A 0.25-mm field of an H&E-stained sentinel lymph node from a breast-cancer patient (whole-slide image), shown at about 20×.
Image:
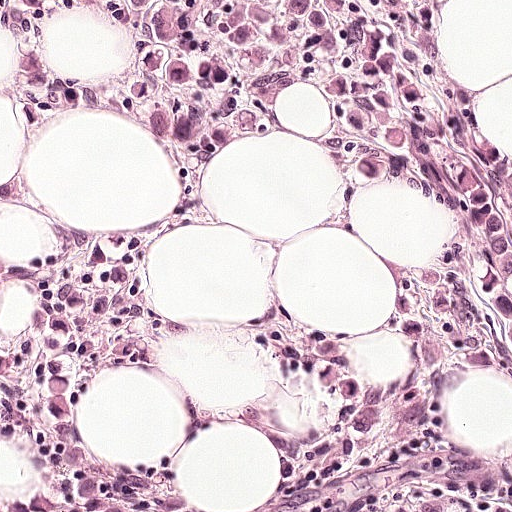
Question:
Outline the metastatic carcinoma in this image, as closed paths of (x, y) pixel coordinates.
Answer:
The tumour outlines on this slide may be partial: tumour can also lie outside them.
The outlined metastatic tumour's edge, as a closed clockwise path of 22 points: (440, 0), (438, 43), (454, 80), (478, 91), (475, 116), (493, 148), (511, 152), (511, 195), (480, 220), (448, 222), (384, 175), (341, 186), (323, 164), (323, 104), (286, 91), (266, 141), (225, 152), (178, 198), (136, 127), (104, 100), (130, 43), (116, 2).
About 20% of the image area is annotated as tumour.